Lymph node section stained with H&E, from a whole-slide image of a breast-cancer sentinel node. Magnification about 20×, about 0.25 mm across the frame.
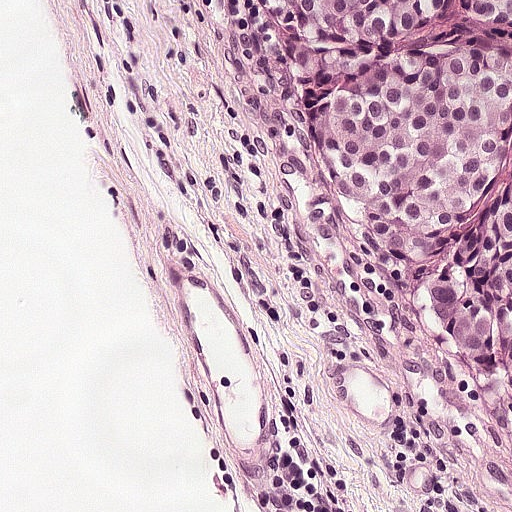
One metastatic tumour region; its boundary, reduced to 5 corners and listed clockwise: (511, 0), (511, 422), (400, 310), (272, 106), (228, 3).
The annotated tumour makes up about 25% of the crop.